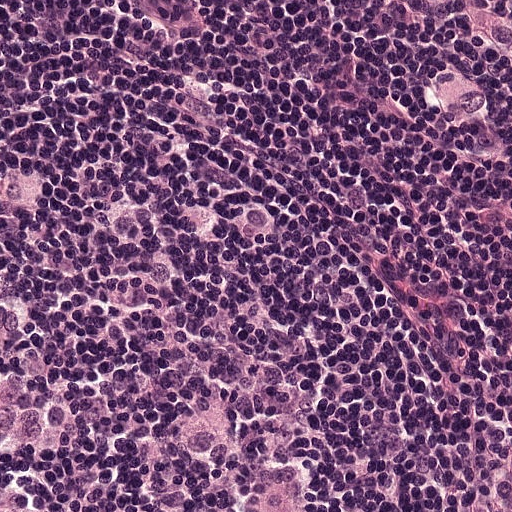
A 0.25-mm field of an H&E-stained sentinel lymph node from a breast-cancer patient (whole-slide image), shown at about 20×.
Outlines of two tumour regions, largest first (closed clockwise paths, crop pixels): region 1: (0, 186), (109, 186), (212, 251), (289, 341), (374, 511), (0, 511); region 2: (511, 0), (511, 181), (496, 178), (455, 150), (424, 109), (424, 52), (446, 1).
Tumour covers about 40% of the frame.